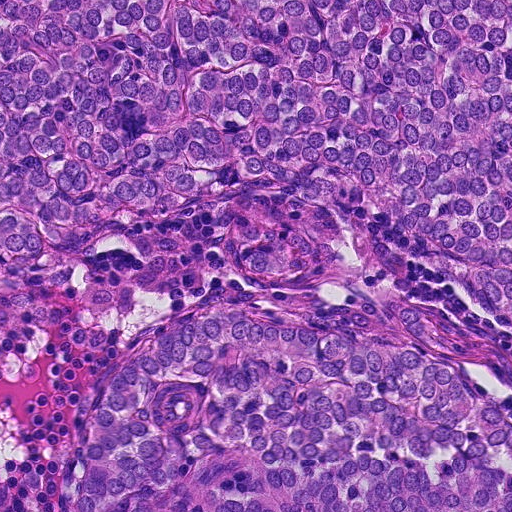
This is a crop of a whole-slide image: an H&E-stained breast-cancer sentinel lymph node section at roughly 20× magnification (the crop spans about 0.23 mm).
One metastatic tumour region; its boundary, reduced to 14 corners and listed clockwise: (0, 0), (511, 0), (511, 329), (360, 220), (324, 273), (266, 296), (417, 339), (511, 400), (511, 511), (56, 511), (115, 354), (68, 311), (37, 300), (0, 315).
Tumour covers about 85% of the frame.